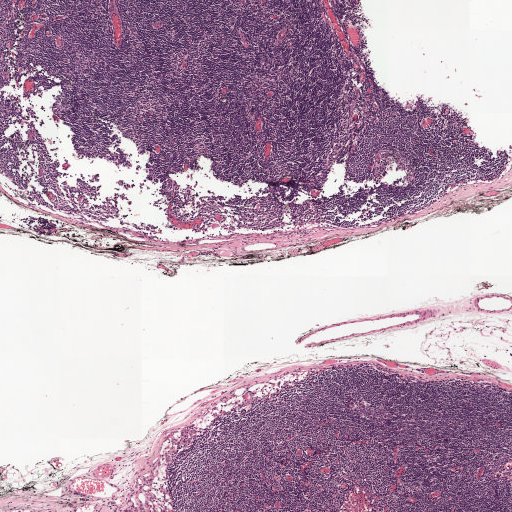
H&E-stained section of a sentinel lymph node (breast cancer), from a whole-slide image, viewed at about 2.5×: the field is about 2.0 mm across.